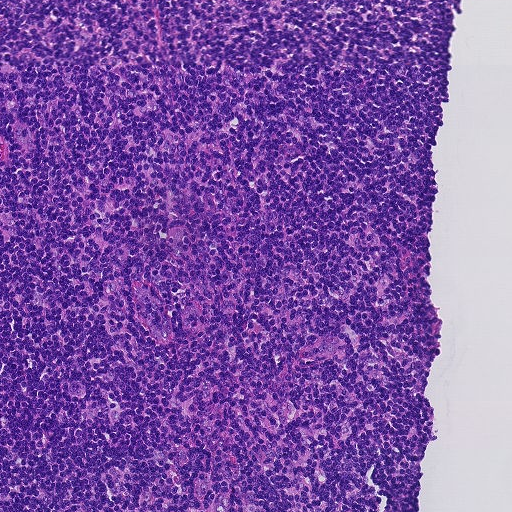
Lymph node section stained with H&E, from a whole-slide image of a breast-cancer sentinel node. Magnification about 10×, about 0.46 mm across the frame.
Question: Is there metastatic carcinoma in this field?
Answer: No: no metastatic tumour is outlined anywhere in this field.